Question: 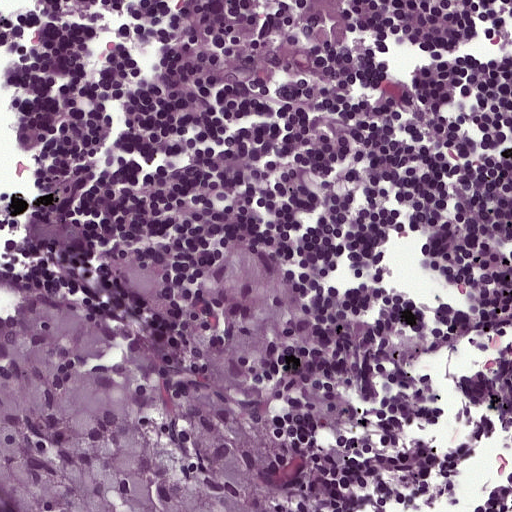
About what magnification does this crop show?

Choices:
 (A) about 2.5×
 (B) about 10×
 (C) about 5×
 (D) about 20×
 (E) about 40×

Answer: (D) about 20×
Lymph node section stained with H&E, from a whole-slide image of a breast-cancer sentinel node. Magnification about 20×, about 0.25 mm across the frame.
Tumour region outline (a closed clockwise path, crop pixels): (190, 218), (243, 226), (280, 258), (318, 302), (327, 347), (296, 511), (0, 511), (0, 305).
Tumour covers about 30% of the frame.
Question: 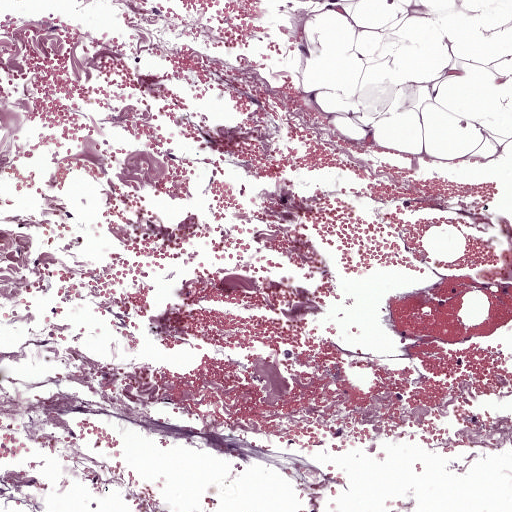
About what magnification does this crop show?

Choices:
 (A) about 20×
 (B) about 10×
 (C) about 40×
 (D) about 5×
 (E) about 2.5×

Answer: (B) about 10×
H&E-stained section of a sentinel lymph node (breast cancer), from a whole-slide image, viewed at about 10×: the field is about 0.5 mm across.
Question: 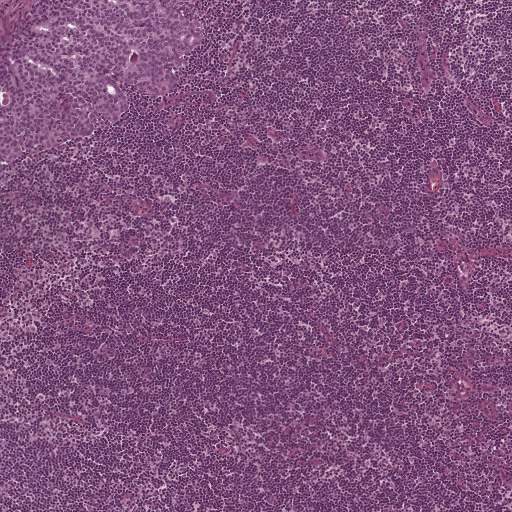
About what magnification does this crop show?

Choices:
 (A) about 20×
 (B) about 10×
 (C) about 40×
 (D) about 2.5×
 (E) about 5×

Answer: (E) about 5×
H&E-stained section of a sentinel lymph node (breast cancer), from a whole-slide image, viewed at about 5×: the field is about 1 mm across.
The outlined metastatic tumour's edge, as a closed clockwise path of 10 points: (31, 0), (205, 0), (205, 30), (178, 91), (159, 99), (120, 83), (132, 107), (118, 124), (4, 168), (0, 47).
Tumour covers about 10% of the frame.
Question: 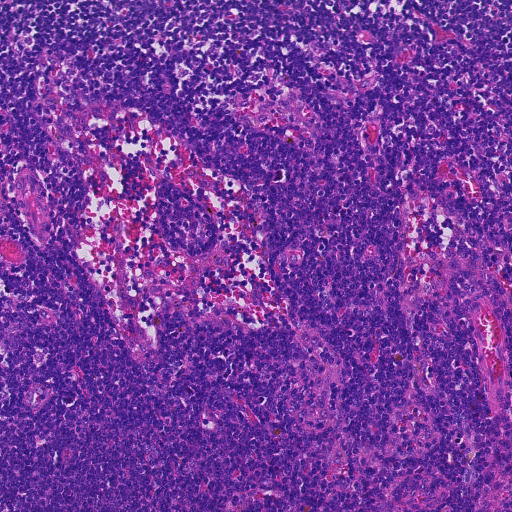
About what magnification does this crop show?

Choices:
 (A) about 10×
 (B) about 20×
 (C) about 40×
 (D) about 5×
 (E) about 2.5×

Answer: (A) about 10×
This is a crop of a whole-slide image: an H&E-stained breast-cancer sentinel lymph node section at roughly 10× magnification (the crop spans about 0.46 mm).